Question: 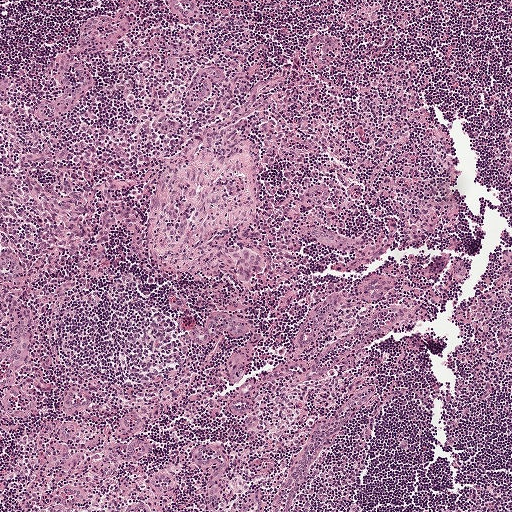
H&E-stained section of a sentinel lymph node (breast cancer), from a whole-slide image, viewed at about 5×: the field is about 1 mm across.
Roughly what share of this field is metastatic tumour?

Choices:
 (A) about 50% or more
 (B) about 25% to 45%
 (C) about 5% or less
 (D) none: no tumour is outlined
 (E) about 10% to 20%

Answer: (C) about 5% or less
Under 5% of the field is tumour.
Tumour region outline (a closed clockwise path, crop pixels): (228, 243), (237, 243), (247, 246), (267, 257), (266, 272), (262, 275), (256, 276), (244, 285), (239, 285), (234, 276), (232, 263), (222, 258), (222, 248).